This is a crop of a whole-slide image: an H&E-stained breast-cancer sentinel lymph node section at roughly 5× magnification (the crop spans about 0.93 mm).
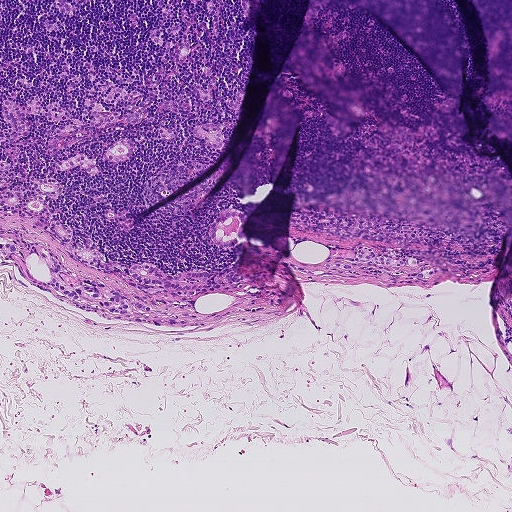
Metastatic tumour is annotated in this field.
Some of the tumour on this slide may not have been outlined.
Tumour region outline (a closed clockwise path, crop pixels): (243, 0), (249, 0), (252, 14), (244, 19).
One more annotated tumour region covers about 25% of the frame and lies mostly in its top left.
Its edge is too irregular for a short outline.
About 25% of the image area is annotated as tumour.